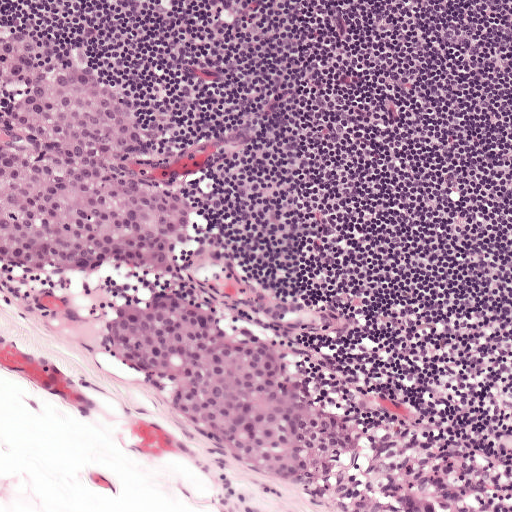
A 0.5-mm field of an H&E-stained sentinel lymph node from a breast-cancer patient (whole-slide image), shown at about 10×.
Two metastatic tumour regions, each outlined as a closed clockwise path in crop pixels (x, y), largest first: region 1: (2, 14), (55, 29), (130, 103), (183, 191), (189, 216), (174, 264), (128, 286), (0, 267), (0, 141), (18, 100), (16, 86), (0, 88); region 2: (176, 290), (226, 310), (294, 356), (355, 412), (365, 435), (354, 458), (313, 490), (288, 486), (196, 440), (103, 348), (102, 323), (120, 306).
About 25% of the image area is annotated as tumour.